Question: 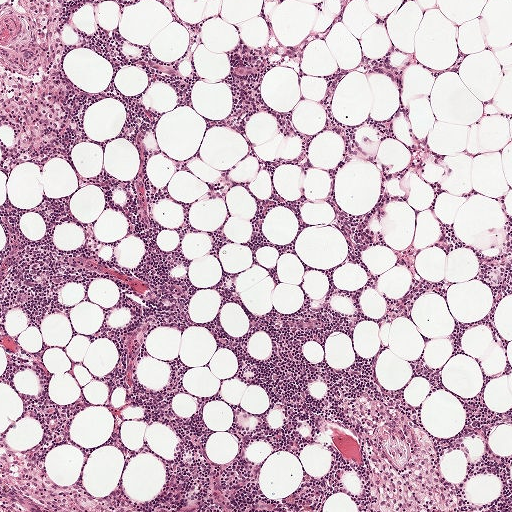
Which magnification is this H&E lymph node field most likely shown at?

Choices:
 (A) about 40×
 (B) about 10×
 (C) about 5×
 (D) about 2.5×
 (E) about 20×

Answer: (C) about 5×
A 1-mm field of an H&E-stained sentinel lymph node from a breast-cancer patient (whole-slide image), shown at about 5×.